Image:
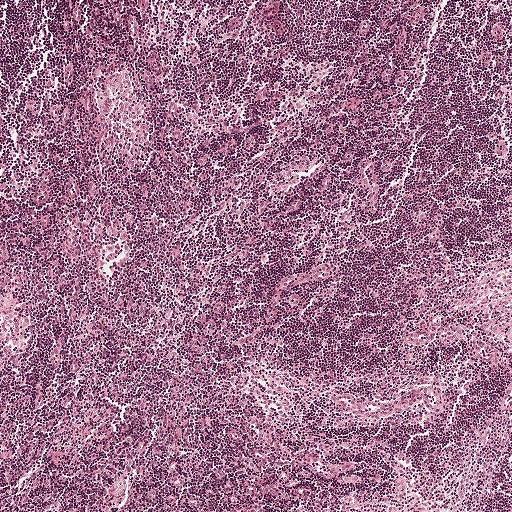
This is a crop of a whole-slide image: an H&E-stained breast-cancer sentinel lymph node section at roughly 5× magnification (the crop spans about 1 mm).
Question:
Is any metastatic breast cancer visible in this crop?
Answer:
No. No metastatic tumour is outlined in this field.